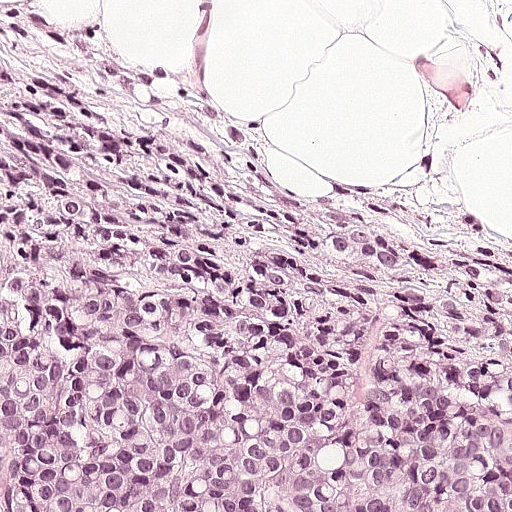
Lymph node section stained with H&E, from a whole-slide image of a breast-cancer sentinel node. Magnification about 20×, about 0.25 mm across the frame.
Question: Does this lymph node field contain metastatic tumour?
Answer: Yes.
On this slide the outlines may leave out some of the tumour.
Tumour region outline (a closed clockwise path, crop pixels): (0, 14), (106, 24), (162, 103), (234, 139), (282, 189), (404, 206), (509, 267), (511, 511), (0, 511).
The annotated tumour makes up about 75% of the crop.